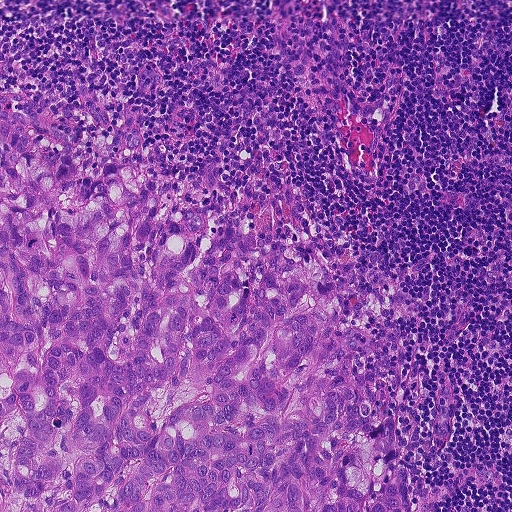
This is a crop of a whole-slide image: an H&E-stained breast-cancer sentinel lymph node section at roughly 10× magnification (the crop spans about 0.46 mm).
Question: Is there metastatic carcinoma in this field?
Answer: Yes.
The outlined metastatic tumour's edge, as a closed clockwise path of 24 points: (23, 150), (77, 204), (106, 161), (121, 159), (143, 166), (156, 186), (158, 234), (187, 207), (209, 214), (213, 257), (245, 225), (270, 260), (314, 254), (340, 290), (334, 326), (368, 335), (368, 347), (338, 369), (403, 429), (413, 511), (0, 511), (0, 172), (23, 180), (14, 159).
The annotated tumour makes up about 40% of the crop.

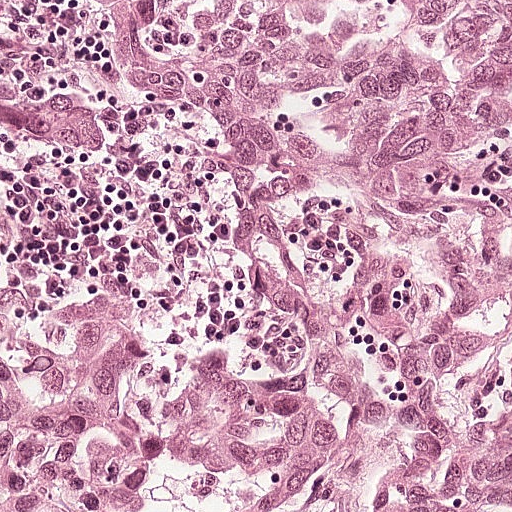
A 0.25-mm field of an H&E-stained sentinel lymph node from a breast-cancer patient (whole-slide image), shown at about 20×.
Question: Is there metastatic carcinoma in this field?
Answer: Yes.
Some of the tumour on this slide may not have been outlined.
Metastatic tumour outline, simplified to 10 points and listed clockwise in crop pixels (x, y): (511, 0), (511, 511), (0, 511), (0, 287), (108, 308), (168, 334), (242, 332), (262, 317), (256, 203), (56, 1).
The annotated tumour makes up about 75% of the crop.

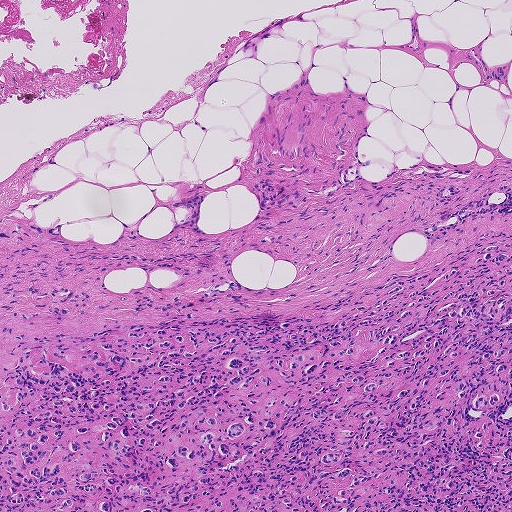
H&E-stained section of a sentinel lymph node (breast cancer), from a whole-slide image, viewed at about 5×: the field is about 0.93 mm across.
Question: Is there metastatic carcinoma in this field?
Answer: Yes.
Tumour region outline (a closed clockwise path, crop pixels): (505, 236), (511, 511), (0, 511), (0, 352), (133, 329), (332, 319).
About 40% of the image area is annotated as tumour.

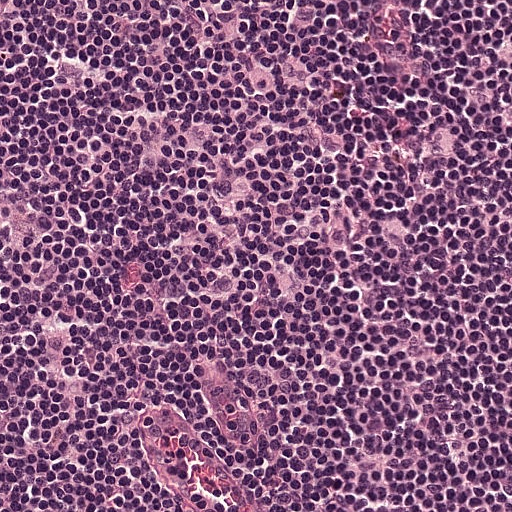
H&E-stained section of a sentinel lymph node (breast cancer), from a whole-slide image, viewed at about 20×: the field is about 0.25 mm across.
Question: Is there metastatic carcinoma in this field?
Answer: No, this field holds no outlined metastasis.